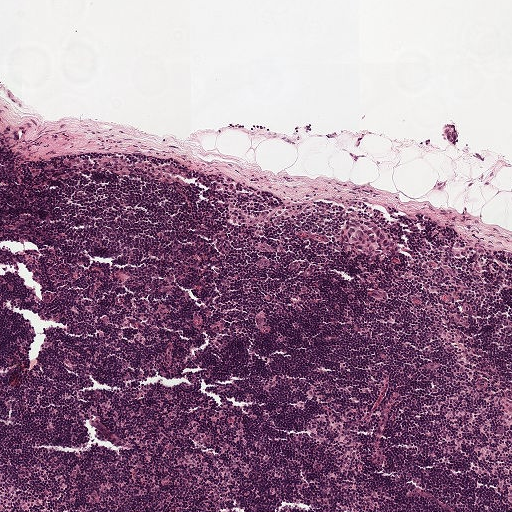
H&E-stained section of a sentinel lymph node (breast cancer), from a whole-slide image, viewed at about 5×: the field is about 1 mm across.
Metastatic tumour outline, simplified to 10 points and listed clockwise in crop pixels (x, y): (368, 218), (384, 226), (393, 236), (401, 249), (399, 255), (384, 261), (376, 261), (349, 237), (347, 230), (351, 220).
Under 5% of the image area is annotated as tumour.